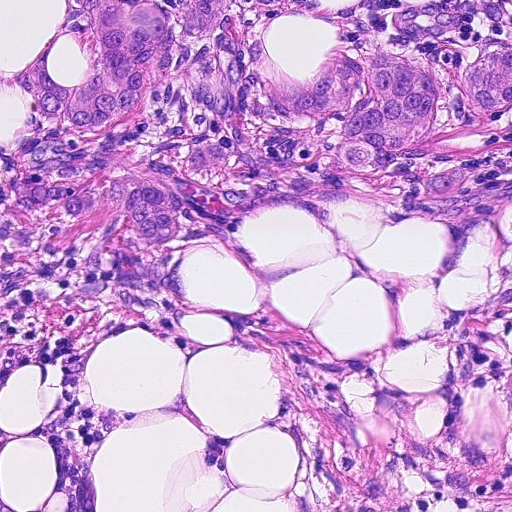
H&E-stained section of a sentinel lymph node (breast cancer), from a whole-slide image, viewed at about 20×: the field is about 0.23 mm across.
Question: Which parts of this field are metastatic tumour? Answer with the outline of each region, in pixels.
Answer: Boundaries of two metastatic tumour regions, simplified and listed clockwise, largest first: region 1: (0, 0), (511, 0), (511, 210), (496, 226), (430, 228), (344, 206), (254, 212), (201, 239), (184, 264), (178, 304), (193, 352), (162, 350), (146, 326), (117, 325), (70, 361), (14, 379), (0, 395); region 2: (511, 280), (511, 511), (290, 511), (276, 374), (255, 352), (226, 351), (230, 321), (256, 310), (285, 313), (334, 349), (364, 356), (411, 393), (440, 385), (437, 322), (460, 298).
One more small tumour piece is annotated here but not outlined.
About 70% of this field is tumour.